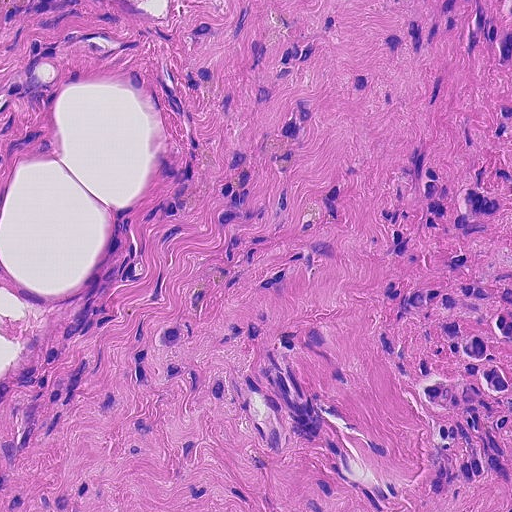
H&E-stained section of a sentinel lymph node (breast cancer), from a whole-slide image, viewed at about 20×: the field is about 0.23 mm across.
Tumour region outline (a closed clockwise path, crop pixels): (452, 0), (511, 0), (511, 511), (468, 511), (412, 367), (411, 338), (479, 168), (485, 74).
About 10% of this field is tumour.